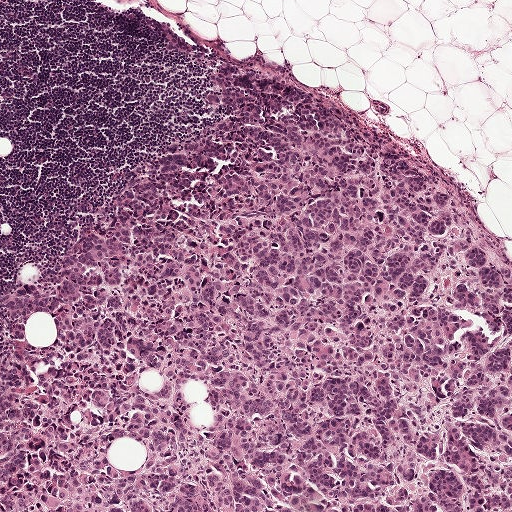
Lymph node section stained with H&E, from a whole-slide image of a breast-cancer sentinel node. Magnification about 5×, about 1 mm across the frame.
Question: Is any metastatic breast cancer visible in this crop?
Answer: Yes.
Tumour region outline (a closed clockwise path, crop pixels): (255, 65), (382, 126), (441, 174), (511, 269), (511, 511), (0, 511), (8, 292), (60, 263), (118, 184), (190, 140), (214, 68).
About 65% of the image area is annotated as tumour.